Question: 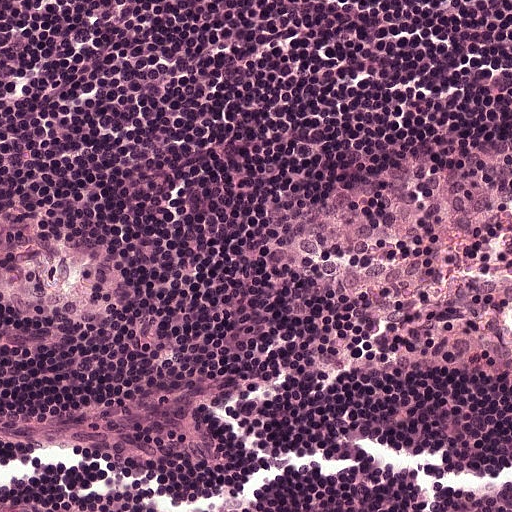
Which magnification is this H&E lymph node field most likely shown at?

Choices:
 (A) about 40×
 (B) about 5×
 (C) about 20×
 (D) about 2.5×
 (E) about 10×

Answer: (C) about 20×
Lymph node section stained with H&E, from a whole-slide image of a breast-cancer sentinel node. Magnification about 20×, about 0.25 mm across the frame.